This is a crop of a whole-slide image: an H&E-stained breast-cancer sentinel lymph node section at roughly 20× magnification (the crop spans about 0.25 mm).
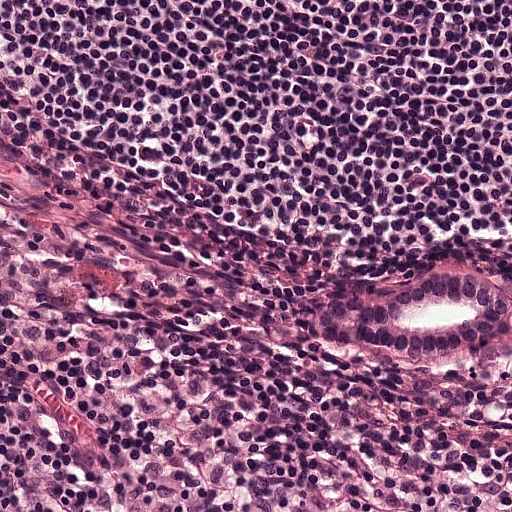
Metastatic tumour outline, simplified to 13 points and listed clockwise in crop pixels (x, y): (429, 275), (494, 275), (508, 280), (511, 359), (500, 365), (444, 365), (394, 356), (336, 353), (322, 348), (306, 326), (306, 310), (325, 295), (400, 285).
About 5% of this field is tumour.